H&E-stained section of a sentinel lymph node (breast cancer), from a whole-slide image, viewed at about 20×: the field is about 0.23 mm across.
Image:
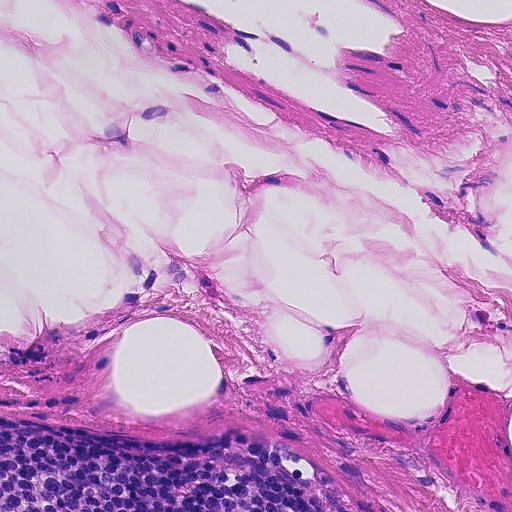
Question:
Does this lymph node field contain metastatic tumour?
Answer:
No, this field holds no outlined metastasis.